Question: 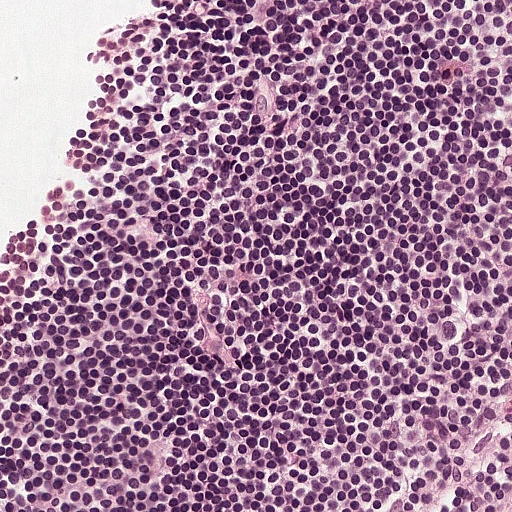
About what magnification does this crop show?

Choices:
 (A) about 20×
 (B) about 5×
 (C) about 10×
 (D) about 2.5×
 (E) about 40×

Answer: (A) about 20×
Lymph node section stained with H&E, from a whole-slide image of a breast-cancer sentinel node. Magnification about 20×, about 0.25 mm across the frame.